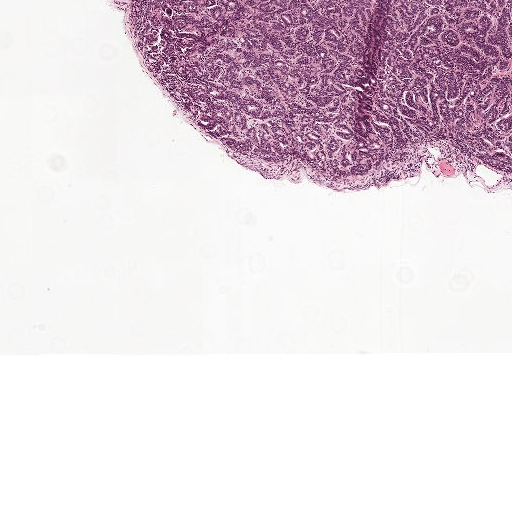
This is a crop of a whole-slide image: an H&E-stained breast-cancer sentinel lymph node section at roughly 2.5× magnification (the crop spans about 2.0 mm).
The outlined metastatic tumour's edge, as a closed clockwise path of 13 points: (144, 0), (511, 0), (511, 175), (440, 140), (395, 150), (371, 176), (336, 182), (305, 162), (279, 166), (236, 152), (188, 122), (158, 82), (142, 44).
The annotated tumour makes up about 20% of the crop.